A 0.12-mm field of an H&E-stained sentinel lymph node from a breast-cancer patient (whole-slide image), shown at about 40×.
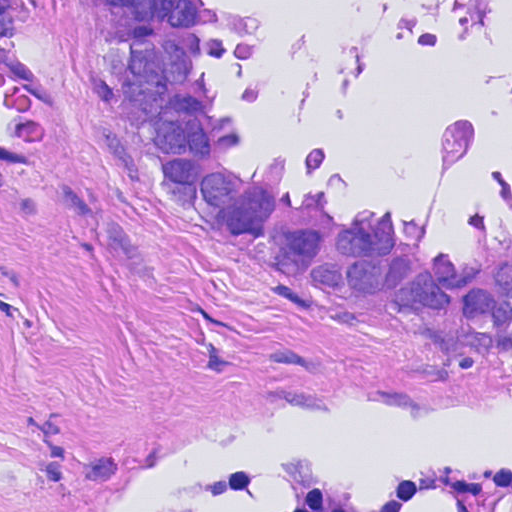
Metastatic tumour outline, simplified to 7 points and listed clockwise in crop pixels (x, y): (83, 0), (511, 0), (511, 350), (449, 347), (268, 282), (130, 158), (98, 100).
About 45% of this field is tumour.